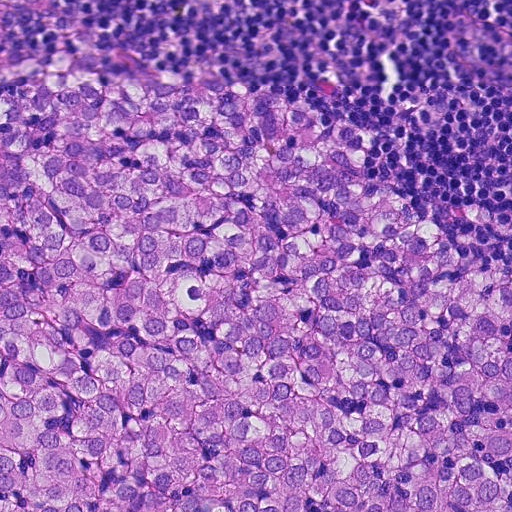
A 0.23-mm field of an H&E-stained sentinel lymph node from a breast-cancer patient (whole-slide image), shown at about 20×.
Question: Show where the tumour is in this image.
Answer: Tumour region outline (a closed clockwise path, crop pixels): (54, 51), (326, 110), (349, 122), (461, 253), (505, 270), (511, 511), (0, 511), (0, 69).
Tumour covers about 75% of the frame.